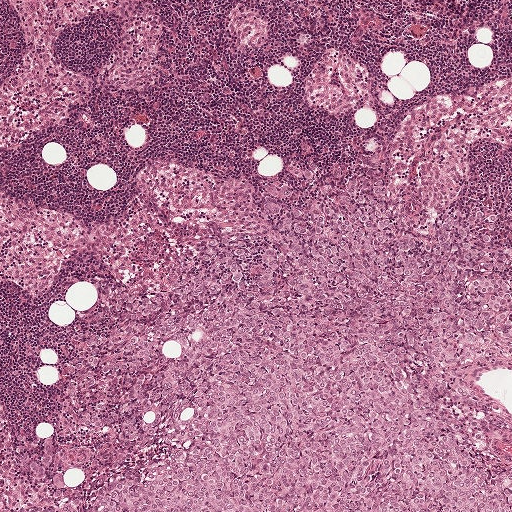
This is a crop of a whole-slide image: an H&E-stained breast-cancer sentinel lymph node section at roughly 5× magnification (the crop spans about 1 mm).
The outlined metastatic tumour's edge, as a closed clockwise path of 22 points: (380, 154), (421, 233), (494, 216), (511, 358), (465, 378), (511, 420), (482, 427), (511, 511), (22, 511), (57, 503), (9, 463), (50, 437), (76, 497), (158, 460), (162, 443), (105, 471), (64, 378), (118, 287), (273, 232), (268, 174), (311, 162), (335, 204).
Tumour covers about 45% of the frame.